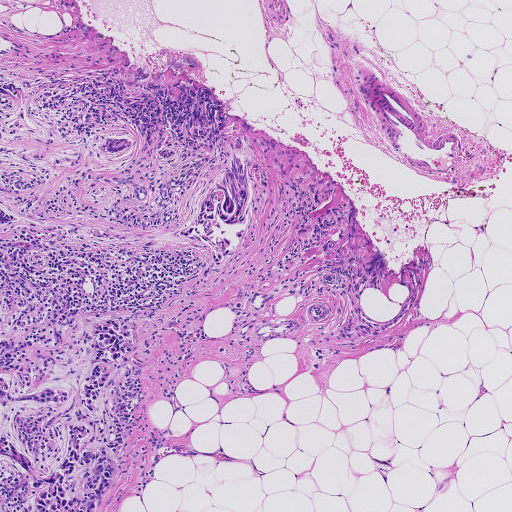
H&E-stained section of a sentinel lymph node (breast cancer), from a whole-slide image, viewed at about 5×: the field is about 0.93 mm across.
Question: Outline the metastatic carcinoma in this image, as closed paths of (x, y) pixel coordinates.
Answer: Outlines of eight tumour regions, largest first (closed clockwise paths, crop pixels): region 1: (122, 318), (136, 320), (140, 334), (137, 348), (105, 397), (108, 441), (119, 468), (116, 483), (93, 511), (29, 511), (32, 494), (27, 481), (7, 461), (0, 462), (0, 367), (13, 370), (29, 385), (59, 376), (76, 387), (92, 362), (87, 336), (92, 323); region 2: (179, 79), (193, 79), (217, 92), (227, 112), (227, 123), (220, 139), (212, 148), (188, 149), (169, 138), (147, 144), (122, 112), (130, 96), (140, 95), (149, 82), (163, 84), (172, 89), (176, 97), (180, 91), (172, 81); region 3: (241, 151), (247, 153), (254, 170), (255, 202), (250, 230), (228, 259), (210, 276), (202, 277), (210, 256), (200, 244), (170, 237), (170, 231), (190, 221), (205, 190), (231, 157); region 4: (116, 135), (132, 136), (133, 143), (127, 152), (113, 155), (101, 153), (98, 146), (105, 137); region 5: (0, 203), (16, 210), (21, 221), (14, 226), (0, 227); region 6: (0, 81), (13, 81), (23, 89), (23, 98), (12, 98), (0, 94); region 7: (168, 146), (176, 149), (177, 155), (171, 159), (164, 160), (158, 156), (157, 149); region 8: (238, 301), (242, 304), (242, 313), (237, 317), (235, 314), (236, 309), (234, 305).
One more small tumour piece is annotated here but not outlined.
About 10% of the image area is annotated as tumour.